Image:
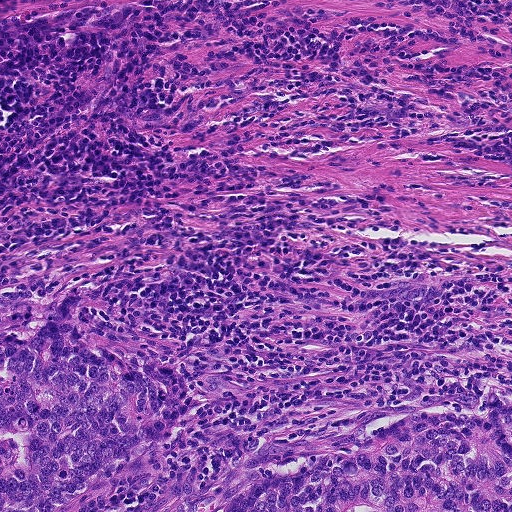
A 0.46-mm field of an H&E-stained sentinel lymph node from a breast-cancer patient (whole-slide image), shown at about 10×.
Question:
Show where the tumour is in this image.
Answer:
Boundaries of two metastatic tumour regions, simplified and listed clockwise, largest first: region 1: (82, 288), (87, 302), (75, 315), (88, 336), (186, 367), (192, 391), (182, 414), (127, 466), (58, 511), (0, 511), (0, 327), (24, 333), (45, 320), (60, 299); region 2: (466, 394), (511, 410), (511, 511), (199, 511), (251, 470), (374, 424), (428, 396).
The annotated tumour makes up about 20% of the crop.